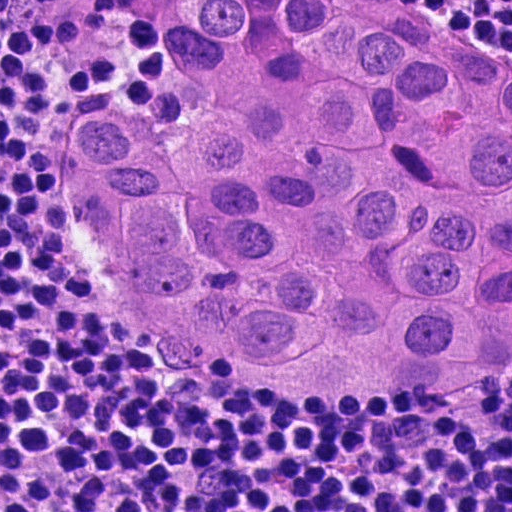
Lymph node section stained with H&E, from a whole-slide image of a breast-cancer sentinel node. Magnification about 40×, about 0.12 mm across the frame.
Question: Show where the tumour is in this image.
Answer: Tumour region outline (a closed clockwise path, crop pixels): (182, 0), (438, 0), (511, 56), (511, 377), (490, 390), (287, 415), (163, 373), (94, 307), (59, 216), (62, 119), (99, 96), (177, 107), (144, 46).
About 60% of this field is tumour.